H&E-stained section of a sentinel lymph node (breast cancer), from a whole-slide image, viewed at about 2.5×: the field is about 2.0 mm across.
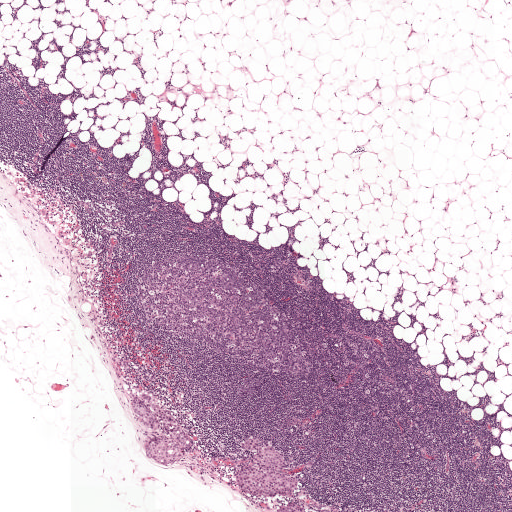
Outlines of three tumour regions, largest first (closed clockwise paths, crop pixels): region 1: (251, 433), (264, 436), (283, 455), (296, 477), (297, 483), (294, 495), (282, 500), (250, 496), (240, 488), (236, 470), (241, 466), (252, 464), (254, 451), (242, 450), (238, 444), (240, 438), (245, 434); region 2: (139, 393), (146, 393), (167, 408), (177, 425), (188, 431), (193, 442), (191, 448), (185, 451), (180, 462), (168, 465), (150, 460), (144, 456), (142, 450), (145, 444), (162, 437), (170, 436), (155, 419), (157, 429), (146, 429), (136, 422), (131, 403), (133, 398); region 3: (294, 502), (313, 509), (316, 511), (276, 511), (276, 510), (280, 506), (288, 503).
Tumour covers under 5% of the frame.